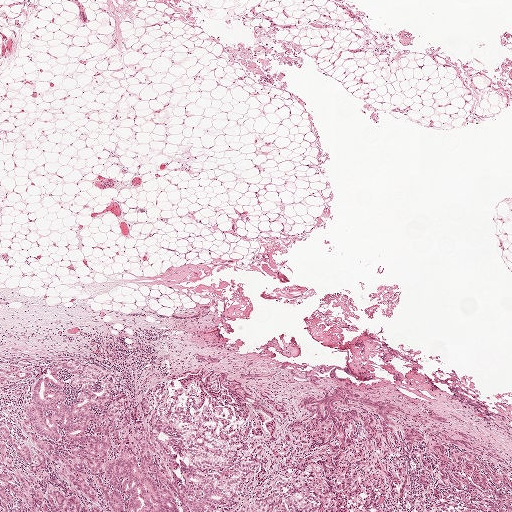
This is a crop of a whole-slide image: an H&E-stained breast-cancer sentinel lymph node section at roughly 2.5× magnification (the crop spans about 2.0 mm).